Question: 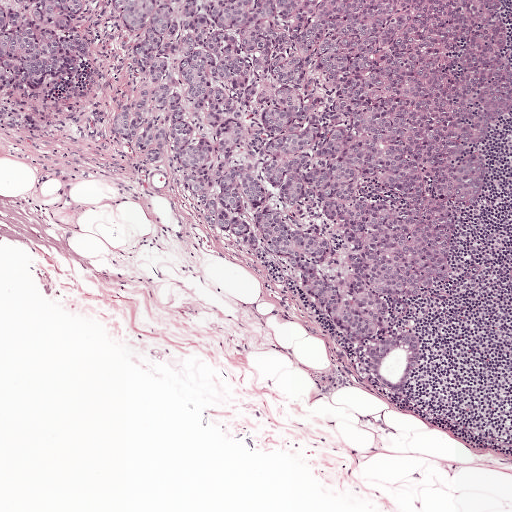
This is a crop of a whole-slide image: an H&E-stained breast-cancer sentinel lymph node section at roughly 5× magnification (the crop spans about 1 mm).
About how much of this crop is taken up by metastatic carcinoma?

Choices:
 (A) about 25% to 45%
 (B) about 50% or more
 (C) none: no tumour is outlined
 (D) about 5% or less
 (E) about 10% to 20%

Answer: (A) about 25% to 45%
About 40% of the field is tumour.
Outlines of two tumour regions, largest first (closed clockwise paths, crop pixels): region 1: (500, 0), (511, 102), (482, 145), (466, 144), (463, 157), (482, 153), (489, 181), (475, 208), (455, 213), (453, 274), (422, 301), (378, 295), (390, 326), (419, 334), (408, 382), (380, 383), (293, 280), (254, 258), (162, 169), (132, 168), (114, 132), (132, 56), (115, 8); region 2: (0, 0), (87, 0), (99, 82), (68, 111), (31, 136), (2, 129).